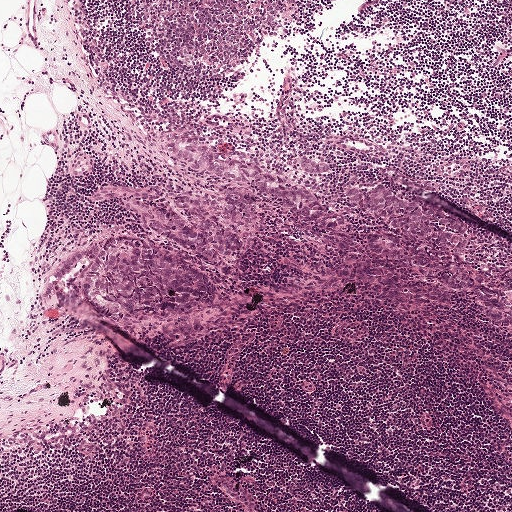
A 1-mm field of an H&E-stained sentinel lymph node from a breast-cancer patient (whole-slide image), shown at about 5×.
Outlines of six tumour regions, largest first (closed clockwise paths, crop pixels): region 1: (122, 234), (149, 243), (205, 274), (214, 288), (211, 303), (174, 318), (140, 320), (101, 331), (58, 315), (46, 282), (65, 256), (101, 237); region 2: (151, 181), (169, 193), (206, 194), (221, 206), (222, 191), (242, 192), (252, 197), (259, 227), (250, 251), (230, 262), (234, 269), (230, 275), (220, 275), (186, 251), (144, 230), (118, 206), (90, 200), (92, 188), (104, 184); region 3: (174, 132), (205, 143), (263, 169), (279, 171), (295, 178), (314, 197), (331, 208), (342, 222), (341, 230), (324, 231), (296, 218), (253, 188), (234, 186), (212, 178), (184, 163), (167, 150), (167, 138); region 4: (389, 236), (424, 253), (442, 256), (458, 263), (466, 262), (474, 270), (484, 274), (495, 274), (511, 267), (511, 328), (492, 326), (468, 294), (403, 268), (384, 264), (366, 248), (366, 238); region 5: (357, 184), (368, 189), (380, 185), (400, 196), (418, 199), (457, 216), (470, 231), (468, 251), (464, 254), (457, 254), (431, 249), (387, 230), (376, 220), (352, 208), (345, 194), (349, 187); region 6: (305, 156), (312, 158), (315, 162), (318, 161), (329, 164), (330, 170), (315, 175), (302, 172), (298, 167), (298, 159).
The annotated tumour makes up about 15% of the crop.